Image:
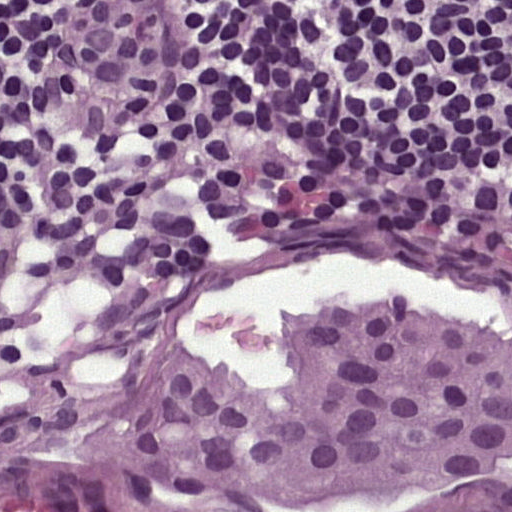
This is a crop of a whole-slide image: an H&E-stained breast-cancer sentinel lymph node section at roughly 40× magnification (the crop spans about 0.12 mm).
Question:
Show where the tumour is in this image.
Answer:
The outlined metastatic tumour's edge, as a closed clockwise path of 11 points: (394, 292), (511, 321), (511, 474), (302, 508), (210, 502), (74, 459), (116, 386), (189, 330), (271, 381), (276, 323), (296, 305).
Tumour covers about 25% of the frame.